Image:
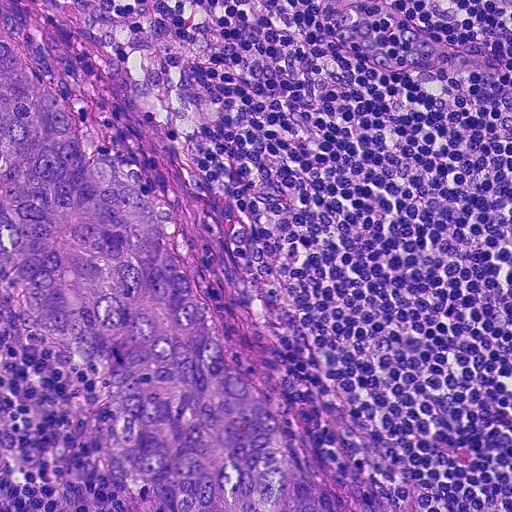
This is a crop of a whole-slide image: an H&E-stained breast-cancer sentinel lymph node section at roughly 20× magnification (the crop spans about 0.23 mm).
Question:
Describe where the metastatic carcinoma lies in this crop.
Answer:
One metastatic tumour region; its boundary, reduced to 9 corners and listed clockwise: (0, 31), (86, 96), (105, 140), (156, 170), (220, 310), (229, 359), (260, 378), (329, 511), (0, 511).
Tumour covers about 35% of the frame.